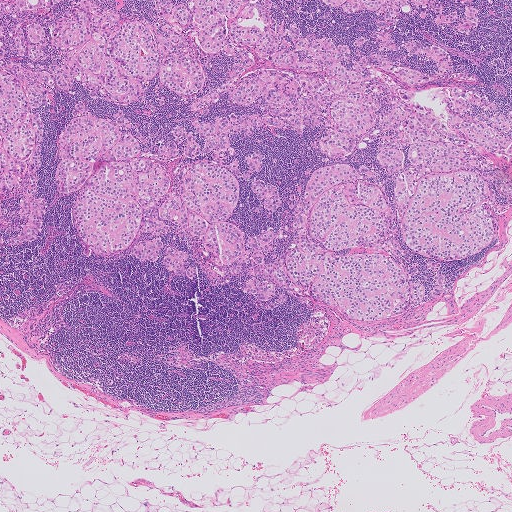
A 2.0-mm field of an H&E-stained sentinel lymph node from a breast-cancer patient (whole-slide image), shown at about 2.5×.
Question: Where is the metastatic tumour in this field? Give each region's outline as (x, y) pixel points.
Answer: Two metastatic tumour regions, each outlined as a closed clockwise path in crop pixels (x, y), largest first: region 1: (0, 0), (272, 0), (270, 15), (511, 106), (498, 233), (452, 261), (403, 237), (375, 128), (347, 157), (317, 152), (316, 128), (233, 137), (281, 187), (268, 212), (240, 182), (245, 233), (284, 214), (297, 174), (379, 170), (400, 252), (429, 285), (387, 318), (307, 292), (273, 311), (237, 276), (82, 253), (52, 179), (55, 136), (77, 100), (154, 143), (187, 118), (154, 99), (164, 86), (129, 104), (74, 90), (50, 104), (38, 180), (50, 218), (7, 250); region 2: (306, 0), (478, 0), (477, 20), (467, 29), (453, 30), (426, 20), (411, 22), (398, 28), (408, 38), (451, 55), (456, 69), (443, 73), (430, 70), (406, 53), (365, 50), (354, 41), (367, 36), (378, 44), (372, 30), (374, 16), (331, 9).
The annotated tumour makes up about 45% of the crop.